H&E-stained section of a sentinel lymph node (breast cancer), from a whole-slide image, viewed at about 10×: the field is about 0.5 mm across.
Question: 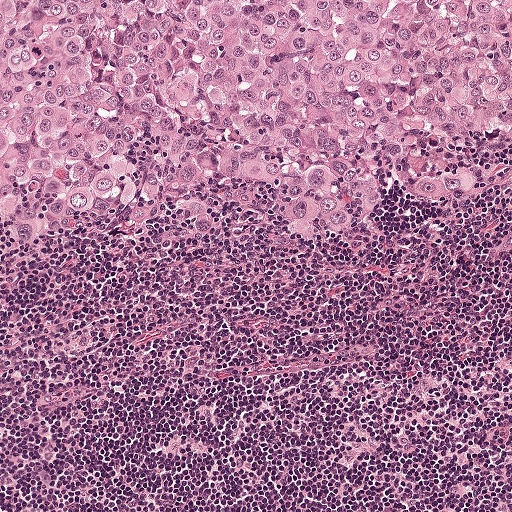
Estimate the proportion of this field that is metastatic tumour.

Choices:
 (A) none: no tumour is outlined
 (B) about 5% or less
 (C) about 50% or more
 (D) about 25% to 45%
 (E) about 10% to 20%

Answer: (D) about 25% to 45%
About 45% of the field is tumour.
Tumour region outline (a closed clockwise path, crop pixels): (0, 0), (511, 0), (511, 162), (415, 239), (180, 242), (173, 232), (3, 222).